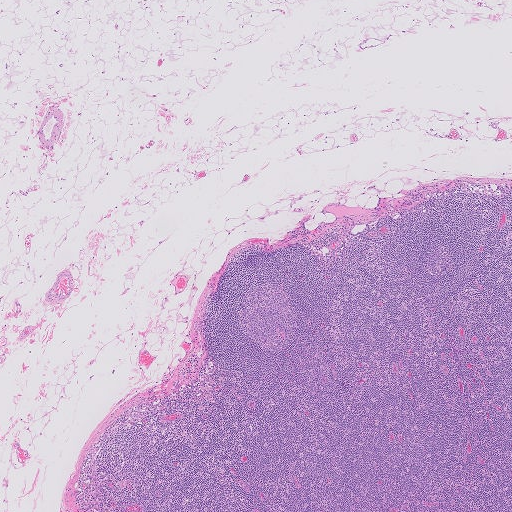
H&E-stained section of a sentinel lymph node (breast cancer), from a whole-slide image, viewed at about 2.5×: the field is about 2.0 mm across.